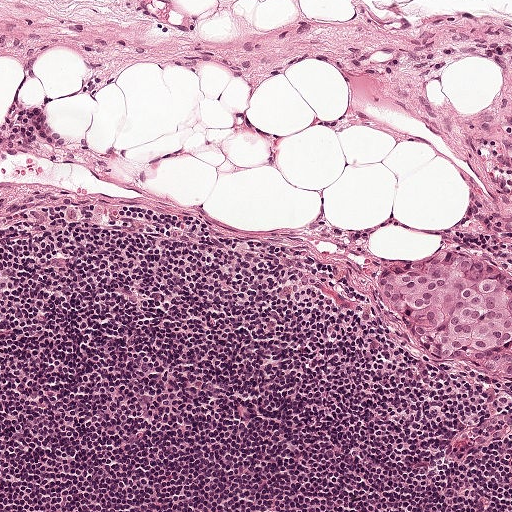
H&E-stained section of a sentinel lymph node (breast cancer), from a whole-slide image, viewed at about 10×: the field is about 0.5 mm across.
Metastatic tumour outline, simplified to 14 points and listed clockwise in crop pixels (x, y): (457, 248), (511, 290), (511, 390), (486, 380), (476, 359), (440, 364), (422, 356), (410, 345), (402, 322), (390, 314), (381, 294), (371, 288), (376, 267), (408, 266).
About 5% of the image area is annotated as tumour.